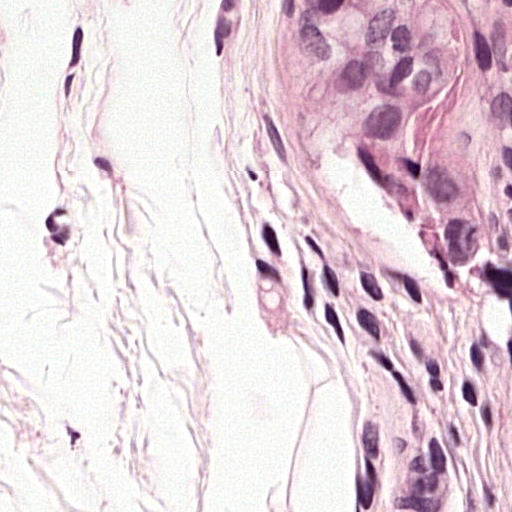
H&E-stained section of a sentinel lymph node (breast cancer), from a whole-slide image, viewed at about 40×: the field is about 0.12 mm across.
Metastatic tumour outline, simplified to 10 points and listed clockwise in crop pixels (x, y): (263, 0), (464, 0), (475, 63), (464, 126), (491, 183), (499, 241), (451, 272), (313, 158), (277, 111), (253, 57).
About 15% of the image area is annotated as tumour.